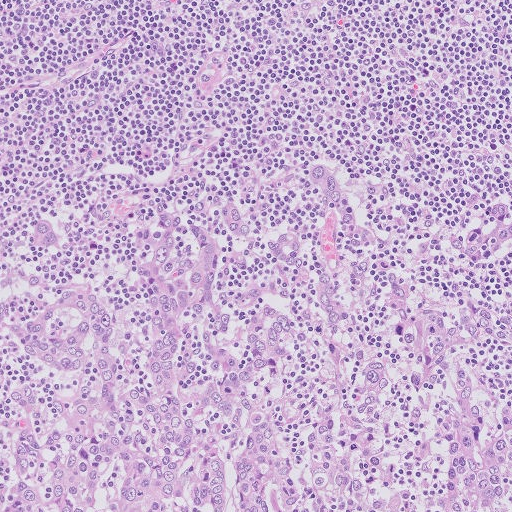
Lymph node section stained with H&E, from a whole-slide image of a breast-cancer sentinel node. Magnification about 10×, about 0.51 mm across the frame.
One metastatic tumour region; its boundary, reduced to 21 corners and listed clockwise: (314, 158), (429, 258), (511, 200), (511, 250), (460, 273), (511, 298), (511, 511), (0, 511), (0, 295), (45, 260), (14, 230), (29, 212), (63, 236), (44, 275), (88, 281), (137, 352), (131, 210), (236, 200), (294, 231), (315, 200), (292, 161).
The annotated tumour makes up about 55% of the crop.